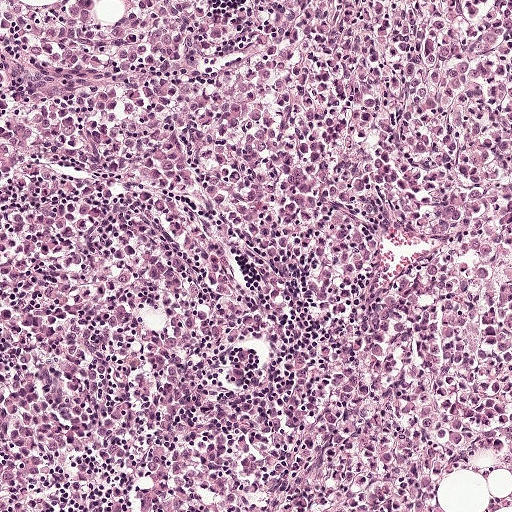
H&E-stained section of a sentinel lymph node (breast cancer), from a whole-slide image, viewed at about 10×: the field is about 0.5 mm across.
Metastatic tumour is annotated in this field.
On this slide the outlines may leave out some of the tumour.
The outlined metastatic tumour's edge, as a closed clockwise path of 13 points: (354, 5), (427, 25), (440, 40), (511, 56), (511, 410), (438, 467), (415, 508), (291, 511), (297, 323), (209, 185), (198, 142), (203, 92), (277, 10).
About 45% of the image area is annotated as tumour.